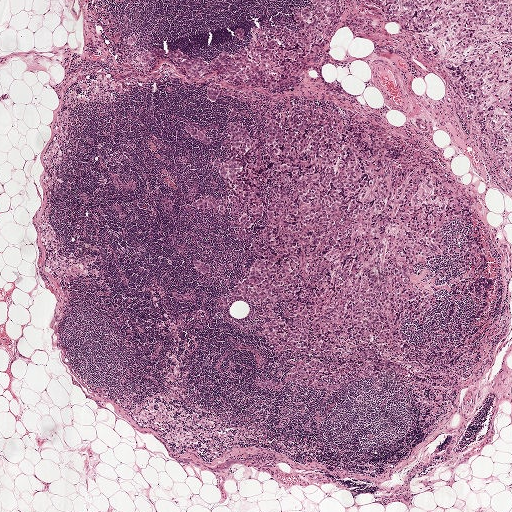
A 2.0-mm field of an H&E-stained sentinel lymph node from a breast-cancer patient (whole-slide image), shown at about 2.5×.
Boundaries of two metastatic tumour regions, simplified and listed clockwise, largest first: region 1: (303, 103), (359, 118), (463, 211), (437, 231), (425, 316), (399, 326), (422, 351), (413, 367), (346, 390), (284, 379), (256, 309), (219, 304), (231, 286), (192, 262), (238, 276), (250, 251), (230, 217), (191, 202), (231, 192), (212, 161), (231, 150), (181, 124), (218, 135), (232, 105); region 2: (295, 0), (511, 0), (511, 194), (444, 72), (424, 48), (379, 19), (352, 13), (289, 80), (269, 81), (241, 96), (220, 90), (214, 102), (207, 89), (219, 89), (165, 68), (142, 71), (139, 60), (154, 50), (221, 55), (233, 45), (237, 27), (289, 17).
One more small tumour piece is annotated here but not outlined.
About 30% of this field is tumour.